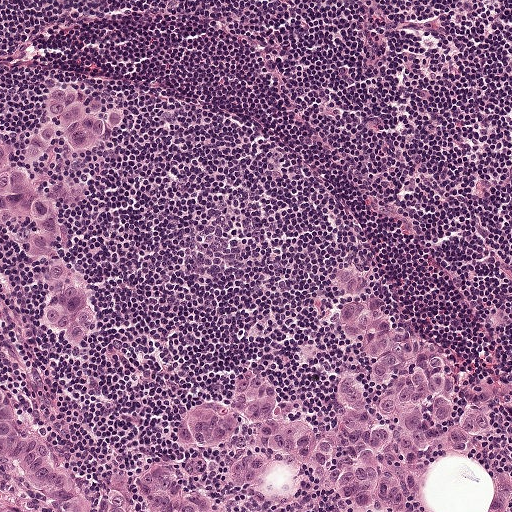
Lymph node section stained with H&E, from a whole-slide image of a breast-cancer sentinel node. Magnification about 10×, about 0.5 mm across the frame.
Question: Describe where the metastatic carcinoma lies in this crop.
Answer: Two metastatic tumour regions, each outlined as a closed clockwise path in crop pixels (x, y), largest first: region 1: (359, 265), (396, 317), (427, 331), (492, 409), (494, 435), (473, 455), (511, 463), (511, 511), (0, 511), (0, 358), (64, 450), (87, 463), (161, 453), (182, 399), (220, 392), (239, 365), (276, 374), (306, 414), (326, 422), (342, 348), (329, 328), (323, 272); region 2: (46, 86), (73, 86), (97, 104), (121, 107), (125, 123), (101, 153), (77, 156), (68, 164), (80, 201), (64, 216), (67, 234), (101, 310), (91, 350), (74, 353), (56, 342), (43, 325), (44, 285), (30, 256), (0, 231), (0, 140), (27, 139), (46, 126).
About 30% of the image area is annotated as tumour.